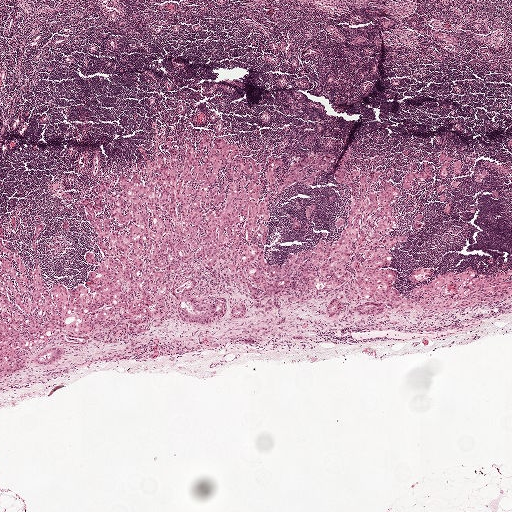
A 2.0-mm field of an H&E-stained sentinel lymph node from a breast-cancer patient (whole-slide image), shown at about 2.5×.
Metastatic tumour is annotated in this field.
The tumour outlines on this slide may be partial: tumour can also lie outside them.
Outlines of six tumour regions, largest first (closed clockwise paths, crop pixels): region 1: (159, 126), (210, 129), (295, 172), (264, 241), (267, 287), (245, 316), (202, 324), (164, 313), (0, 379), (1, 225), (16, 231), (29, 264), (32, 234), (44, 222), (38, 263), (49, 281), (73, 287), (94, 268), (87, 250), (98, 262), (102, 255), (84, 194), (133, 168), (139, 144); region 2: (349, 145), (361, 171), (382, 171), (374, 189), (383, 177), (400, 188), (392, 234), (409, 238), (388, 249), (402, 293), (418, 284), (410, 272), (417, 264), (436, 274), (511, 267), (511, 293), (460, 307), (405, 301), (374, 315), (282, 308), (284, 256), (338, 238), (351, 190), (337, 172); region 3: (426, 158), (432, 167), (432, 174), (426, 177), (415, 176), (412, 179), (411, 184), (410, 187), (406, 187), (403, 186), (402, 182), (403, 176), (409, 170), (419, 170), (424, 168), (424, 159); region 4: (441, 153), (448, 155), (453, 161), (448, 169), (448, 174), (443, 177), (440, 176), (438, 173), (440, 166), (445, 163), (442, 164), (439, 162), (439, 157); region 5: (420, 212), (422, 212), (422, 213), (422, 216), (420, 219), (420, 221), (422, 222), (422, 224), (421, 226), (419, 228), (413, 226), (412, 225), (415, 216); region 6: (457, 160), (462, 164), (462, 169), (458, 175), (453, 173), (452, 167), (453, 163).
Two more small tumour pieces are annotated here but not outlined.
About 20% of the image area is annotated as tumour.